Question: 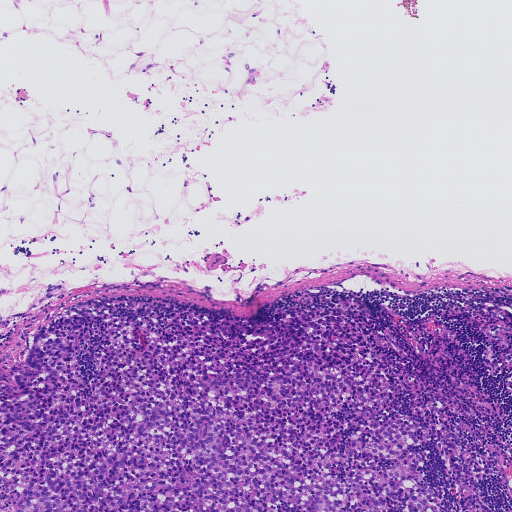
Which magnification is this H&E lymph node field most likely shown at?

Choices:
 (A) about 20×
 (B) about 2.5×
 (C) about 40×
 (D) about 5×
 (E) about 10×

Answer: (D) about 5×
This is a crop of a whole-slide image: an H&E-stained breast-cancer sentinel lymph node section at roughly 5× magnification (the crop spans about 0.93 mm).
Two metastatic tumour regions, each outlined as a closed clockwise path in crop pixels (x, y), largest first: region 1: (302, 305), (342, 310), (385, 364), (370, 384), (394, 396), (385, 420), (396, 410), (426, 425), (410, 449), (426, 449), (418, 470), (446, 511), (0, 511), (0, 378), (62, 316), (95, 318), (79, 355), (88, 383), (116, 317), (167, 338), (178, 311), (249, 332); region 2: (334, 294), (347, 295), (369, 308), (376, 320), (369, 329), (361, 327), (354, 319), (353, 312), (337, 307), (330, 300).
The annotated tumour makes up about 30% of the crop.